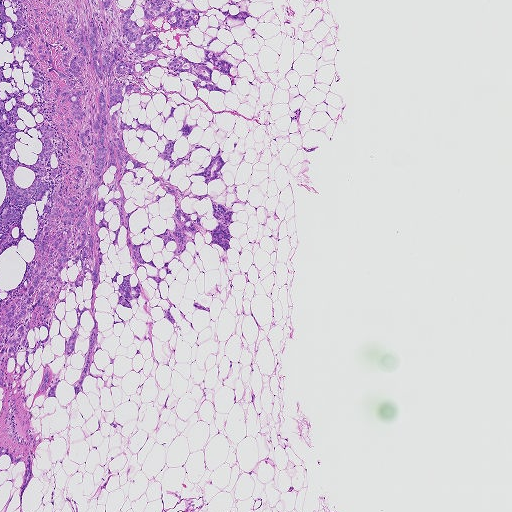
This is a crop of a whole-slide image: an H&E-stained breast-cancer sentinel lymph node section at roughly 2.5× magnification (the crop spans about 1.9 mm).
Metastatic tumour outline, simplified to 29 points and listed clockwise in crop pixels (x, y): (3, 447), (6, 448), (8, 450), (14, 459), (18, 457), (22, 457), (24, 459), (29, 454), (32, 455), (31, 461), (32, 476), (24, 491), (22, 499), (21, 509), (20, 511), (19, 496), (23, 478), (25, 472), (25, 465), (23, 462), (20, 462), (17, 463), (14, 466), (10, 464), (10, 457), (7, 455), (3, 455), (0, 457), (0, 448).
One more annotated tumour region covers about 20% of the frame and lies mostly in its top left.
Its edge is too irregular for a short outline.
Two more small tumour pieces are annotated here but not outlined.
Tumour covers about 20% of the frame.